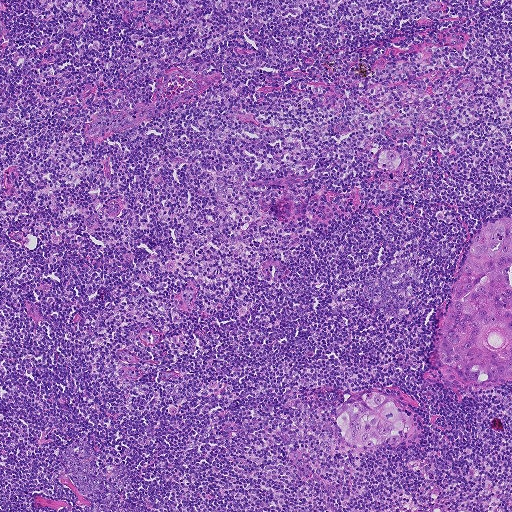
H&E-stained section of a sentinel lymph node (breast cancer), from a whole-slide image, viewed at about 5×: the field is about 0.93 mm across.
Outlines of three tumour regions, largest first (closed clockwise paths, crop pixels): region 1: (497, 218), (511, 219), (511, 381), (487, 390), (448, 382), (436, 367), (441, 316), (479, 229); region 2: (367, 391), (377, 391), (387, 395), (400, 410), (410, 414), (413, 424), (410, 433), (401, 439), (391, 440), (373, 448), (352, 447), (343, 443), (337, 435), (334, 425), (336, 415), (358, 395); region 3: (395, 150), (401, 157), (400, 165), (393, 171), (382, 171), (376, 163), (378, 153).
Tumour covers about 5% of the frame.